Question: 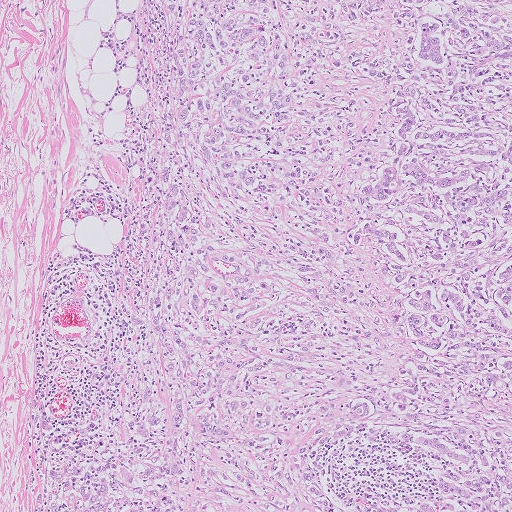
About what magnification does this crop show?

Choices:
 (A) about 20×
 (B) about 10×
 (C) about 2.5×
 (D) about 40×
 (E) about 5×

Answer: (E) about 5×
A 1.0-mm field of an H&E-stained sentinel lymph node from a breast-cancer patient (whole-slide image), shown at about 5×.
Tumour region outline (a closed clockwise path, crop pixels): (160, 0), (511, 0), (511, 511), (33, 511), (50, 434), (78, 416), (124, 294), (164, 41).
The annotated tumour makes up about 75% of the crop.